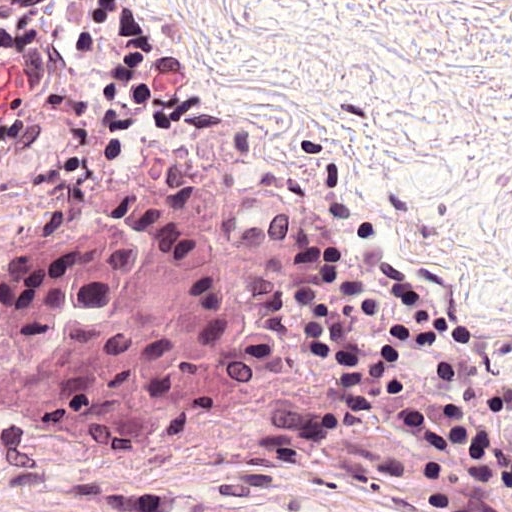
A 0.12-mm field of an H&E-stained sentinel lymph node from a breast-cancer patient (whole-slide image), shown at about 40×.
Question: Describe where the metastatic carcinoma lies in this crop.
Answer: One metastatic tumour region; its boundary, reduced to 12 corners and listed clockwise: (141, 168), (198, 202), (255, 254), (289, 304), (295, 357), (255, 407), (107, 473), (75, 476), (30, 459), (0, 430), (0, 255), (14, 234).
The annotated tumour makes up about 25% of the crop.